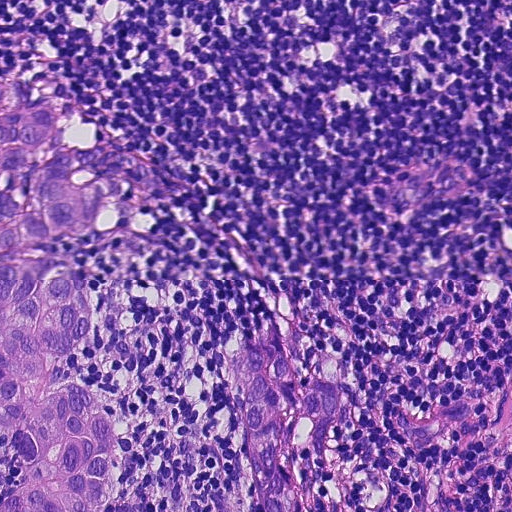
Lymph node section stained with H&E, from a whole-slide image of a breast-cancer sentinel node. Magnification about 20×, about 0.23 mm across the frame.
Metastatic tumour covers the whole field.
Over 95% of this field is tumour.